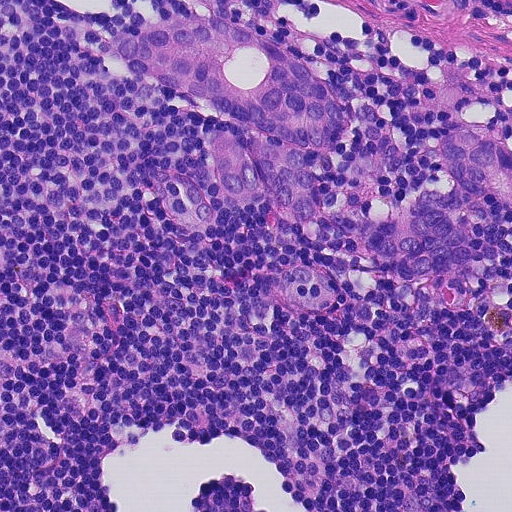
Lymph node section stained with H&E, from a whole-slide image of a breast-cancer sentinel node. Magnification about 20×, about 0.23 mm across the frame.
The outlined metastatic tumour's edge, as a closed clockwise path of 24 points: (189, 12), (253, 28), (336, 100), (332, 132), (311, 158), (319, 190), (378, 222), (453, 185), (435, 139), (464, 123), (511, 147), (511, 207), (494, 189), (462, 202), (468, 267), (434, 275), (371, 263), (319, 222), (224, 204), (209, 140), (217, 109), (126, 70), (104, 46), (124, 28).
About 15% of this field is tumour.